Question: 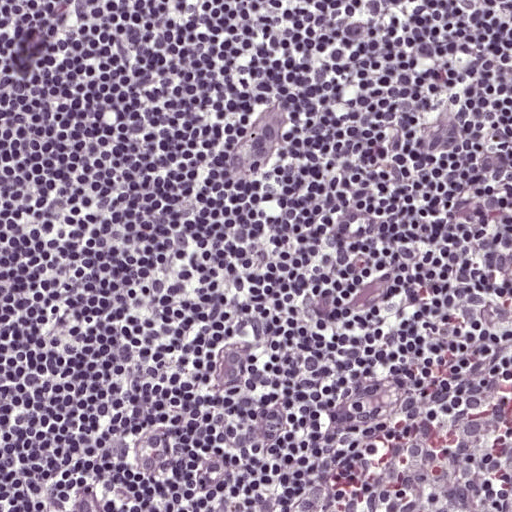
About what magnification does this crop show?

Choices:
 (A) about 20×
 (B) about 40×
 (C) about 10×
 (D) about 2.5×
 (E) about 5×

Answer: (A) about 20×
H&E-stained section of a sentinel lymph node (breast cancer), from a whole-slide image, viewed at about 20×: the field is about 0.25 mm across.